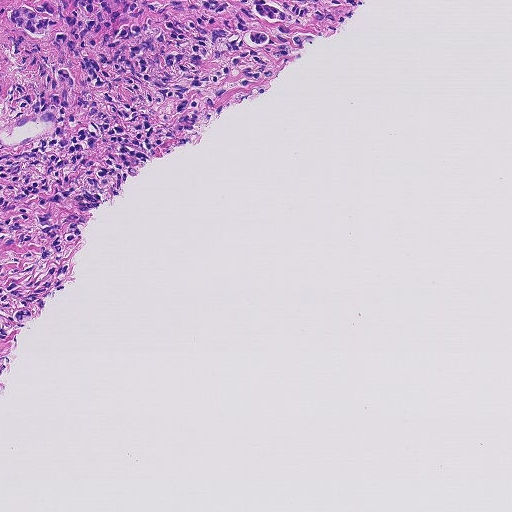
A 0.46-mm field of an H&E-stained sentinel lymph node from a breast-cancer patient (whole-slide image), shown at about 10×.
Question: Is any metastatic breast cancer visible in this crop?
Answer: Yes.
Tumour region outline (a closed clockwise path, crop pixels): (0, 0), (361, 0), (332, 35), (302, 44), (266, 92), (144, 166), (86, 217), (75, 282), (16, 331), (0, 393).
About 20% of the image area is annotated as tumour.